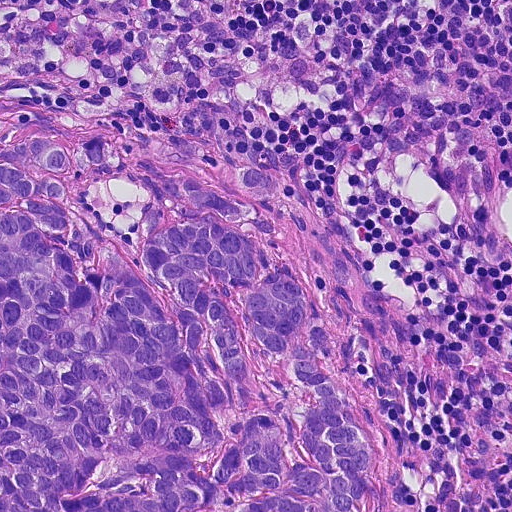
Lymph node section stained with H&E, from a whole-slide image of a breast-cancer sentinel node. Magnification about 20×, about 0.23 mm across the frame.
Metastatic tumour outline, simplified to 18 points and listed clockwise in crop pixels (x, y): (116, 141), (124, 164), (76, 175), (77, 200), (147, 278), (155, 230), (176, 214), (169, 190), (188, 173), (234, 199), (238, 166), (273, 172), (278, 206), (260, 210), (376, 434), (382, 504), (0, 511), (0, 142).
About 40% of the image area is annotated as tumour.